Question: 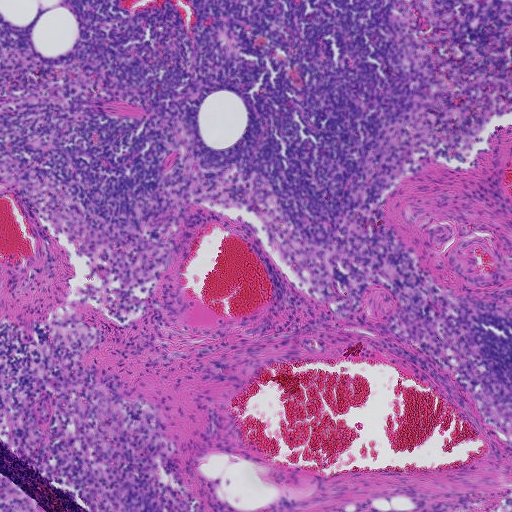
About what magnification does this crop show?

Choices:
 (A) about 10×
 (B) about 5×
 (C) about 40×
 (D) about 2.5×
 (E) about 20×

Answer: (B) about 5×
H&E-stained section of a sentinel lymph node (breast cancer), from a whole-slide image, viewed at about 5×: the field is about 0.93 mm across.